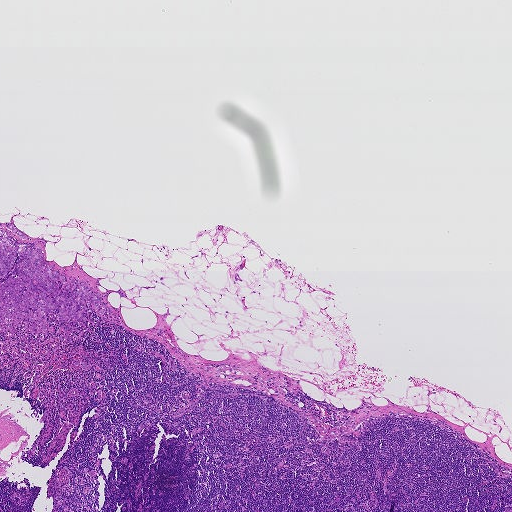
H&E-stained section of a sentinel lymph node (breast cancer), from a whole-slide image, viewed at about 2.5×: the field is about 1.9 mm across.
Boundaries of four metastatic tumour regions, simplified and listed clockwise, largest first: region 1: (0, 229), (14, 243), (39, 244), (43, 261), (69, 284), (73, 278), (86, 280), (105, 292), (107, 305), (121, 323), (103, 320), (93, 308), (84, 325), (59, 322), (57, 309), (46, 315), (52, 334), (34, 335), (12, 323), (9, 330), (0, 322), (0, 282), (5, 278), (0, 281); region 2: (0, 222), (10, 223), (19, 230), (28, 235), (28, 237), (31, 238), (31, 240), (24, 240), (16, 234), (7, 228), (3, 227), (0, 227); region 3: (74, 360), (80, 360), (85, 363), (86, 364), (88, 365), (89, 364), (91, 364), (91, 366), (90, 368), (87, 369), (81, 368), (78, 365), (74, 364), (72, 363), (72, 361); region 4: (63, 324), (65, 326), (64, 329), (67, 329), (67, 331), (64, 334), (64, 335), (61, 340), (59, 340), (58, 338), (58, 336), (63, 332), (61, 326), (62, 325).
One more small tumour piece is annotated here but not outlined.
About 5% of this field is tumour.